Question: 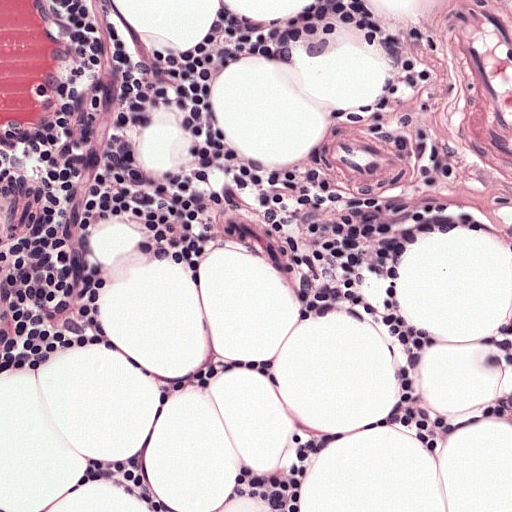
At roughly what magnification is this field shown?

Choices:
 (A) about 2.5×
 (B) about 40×
 (C) about 5×
 (D) about 10×
 (E) about 20×

Answer: (E) about 20×
H&E-stained section of a sentinel lymph node (breast cancer), from a whole-slide image, viewed at about 20×: the field is about 0.25 mm across.